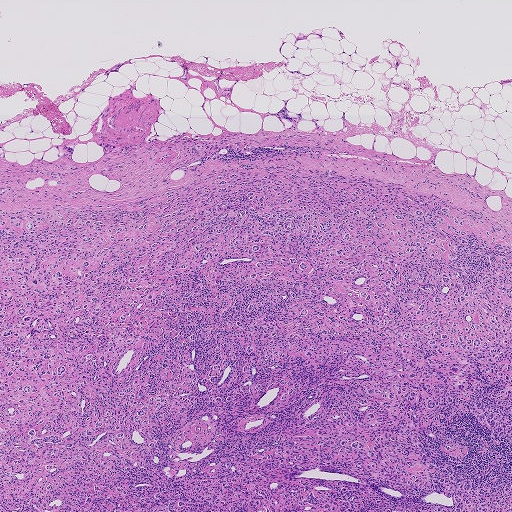
This is a crop of a whole-slide image: an H&E-stained breast-cancer sentinel lymph node section at roughly 2.5× magnification (the crop spans about 1.9 mm).
The outlined metastatic tumour's edge, as a closed clockwise path of 7 points: (278, 165), (404, 185), (511, 231), (511, 511), (0, 511), (0, 209), (80, 209).
The annotated tumour makes up about 65% of the crop.